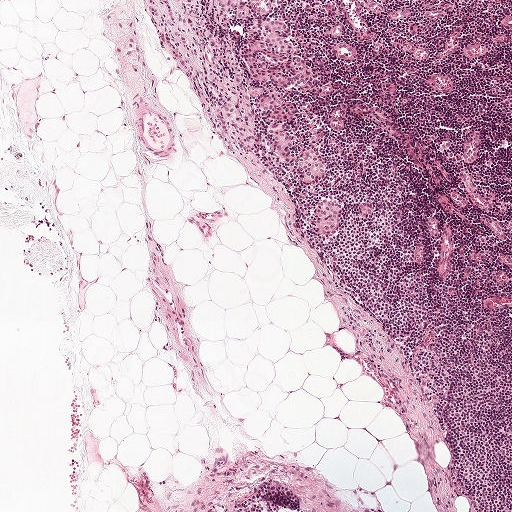
Lymph node section stained with H&E, from a whole-slide image of a breast-cancer sentinel node. Magnification about 5×, about 1 mm across the frame.
Outlines of three tumour regions, largest first (closed clockwise paths, crop pixels): region 1: (149, 0), (251, 0), (257, 13), (297, 29), (307, 82), (292, 93), (268, 81), (264, 88), (284, 95), (272, 115), (284, 132), (296, 137), (290, 152), (314, 148), (328, 165), (327, 180), (307, 184), (274, 159), (250, 160), (238, 144), (212, 126), (204, 84), (162, 35); region 2: (320, 197), (335, 197), (344, 202), (343, 223), (336, 238), (320, 238), (313, 233), (314, 205); region 3: (361, 202), (376, 206), (375, 216), (368, 221), (361, 219), (357, 214), (357, 209).
About 5% of the image area is annotated as tumour.